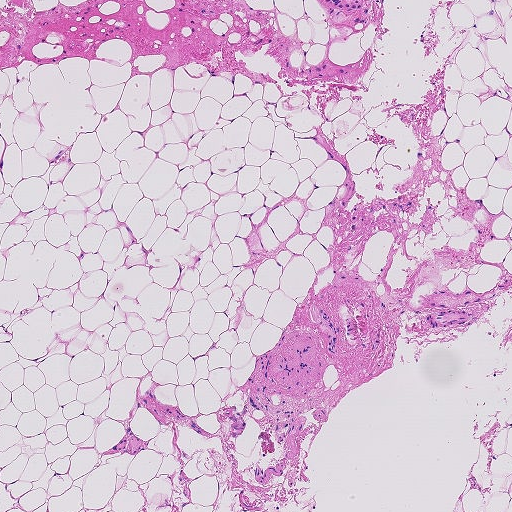
A 0.93-mm field of an H&E-stained sentinel lymph node from a breast-cancer patient (whole-slide image), shown at about 5×.
Question: Is there metastatic carcinoma in this field?
Answer: No, this field holds no outlined metastasis.